Question: 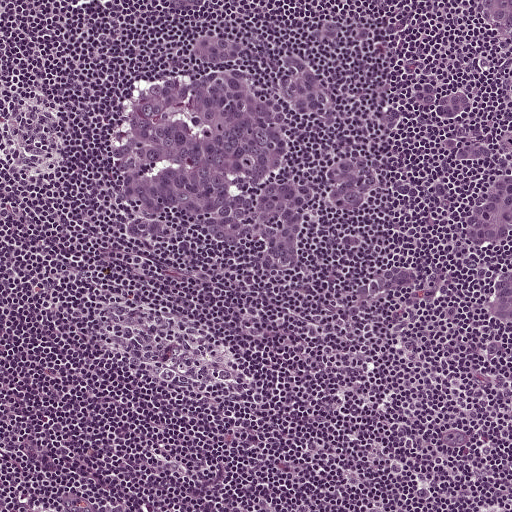
A 0.5-mm field of an H&E-stained sentinel lymph node from a breast-cancer patient (whole-slide image), shown at about 10×.
About how much of this crop is taken up by metastatic carcinoma?

Choices:
 (A) none: no tumour is outlined
 (B) about 50% or more
 (C) about 5% or less
 (D) about 25% to 45%
 (E) about 10% to 20%

Answer: (D) about 25% to 45%
Boundaries of three metastatic tumour regions, simplified and listed clockwise, largest first: region 1: (467, 0), (511, 0), (511, 355), (472, 348), (496, 336), (484, 296), (499, 267), (473, 248), (456, 251), (420, 307), (352, 304), (347, 288), (428, 259), (466, 229), (486, 184), (442, 162), (427, 132), (410, 130), (382, 149), (382, 200), (370, 213), (321, 206), (307, 216), (300, 268), (273, 286), (214, 246), (148, 244), (117, 228), (109, 127), (151, 76), (183, 66), (194, 34), (260, 26), (316, 64), (359, 118), (410, 77), (479, 74), (490, 62); region 2: (354, 0), (386, 0), (384, 6), (381, 22), (373, 37), (344, 52), (326, 53), (310, 51), (303, 36), (310, 20); region 3: (141, 0), (224, 0), (210, 9), (192, 13), (159, 13).
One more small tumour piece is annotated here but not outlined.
About 30% of the field is tumour.
Question: 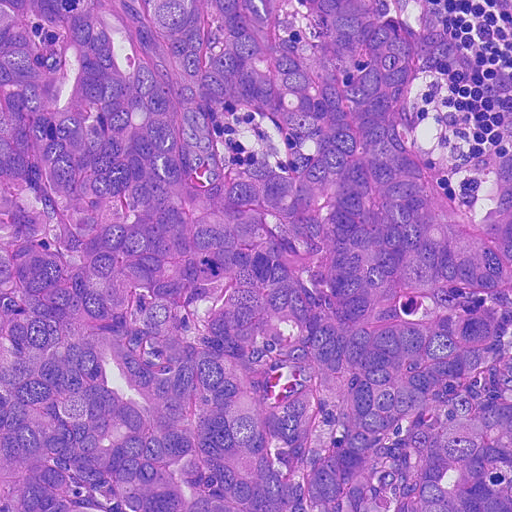
Lymph node section stained with H&E, from a whole-slide image of a breast-cancer sentinel node. Magnification about 20×, about 0.23 mm across the frame.
About how much of this crop is taken up by metastatic carcinoma?

Choices:
 (A) about 25% to 45%
 (B) about 50% or more
 (C) about 5% or less
 (D) none: no tumour is outlined
 (E) about 10% to 20%

Answer: (B) about 50% or more
About 95% of the field is tumour.
Metastatic tumour outline, simplified to 16 points and listed clockwise in crop pixels (x, y): (0, 0), (270, 0), (324, 80), (325, 18), (310, 4), (366, 0), (409, 40), (418, 71), (410, 132), (453, 199), (454, 176), (508, 146), (505, 92), (511, 97), (511, 511), (0, 511).
Question: 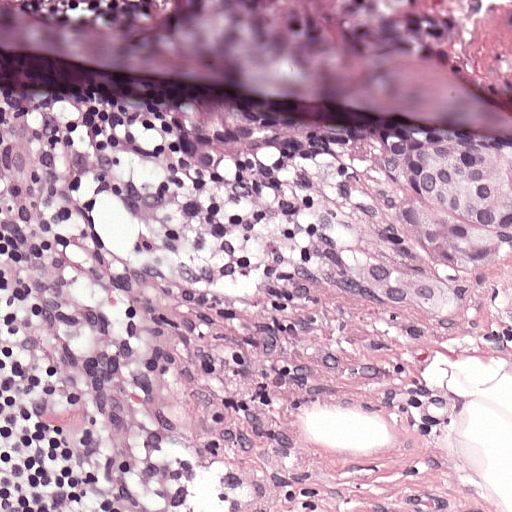
Lymph node section stained with H&E, from a whole-slide image of a breast-cancer sentinel node. Magnification about 20×, about 0.25 mm across the frame.
About how much of this crop is taken up by metastatic carcinoma?

Choices:
 (A) about 25% to 45%
 (B) none: no tumour is outlined
 (C) about 10% to 20%
 (D) about 5% or less
 (E) about 50% or more

Answer: (C) about 10% to 20%
About 15% of the field is tumour.
Boundaries of three metastatic tumour regions, simplified and listed clockwise, largest first: region 1: (434, 120), (511, 124), (511, 295), (458, 347), (362, 324), (295, 260); region 2: (330, 0), (428, 0), (428, 8), (387, 26), (347, 29), (328, 14); region 3: (0, 0), (42, 0), (37, 9), (0, 8).
Question: 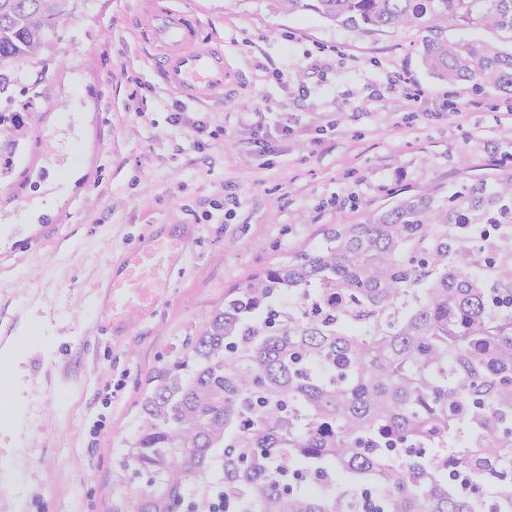
H&E-stained section of a sentinel lymph node (breast cancer), from a whole-slide image, viewed at about 20×: the field is about 0.26 mm across.
About how much of this crop is taken up by metastatic carcinoma?

Choices:
 (A) none: no tumour is outlined
 (B) about 25% to 45%
 (C) about 50% or more
 (D) about 10% to 20%
 (E) about 5% or less

Answer: (C) about 50% or more
Over 95% of the field is tumour.
Metastatic tumour covers the whole field.